Question: 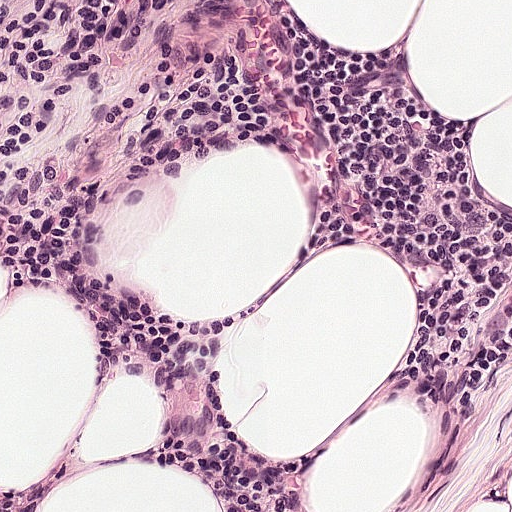
About what magnification does this crop show?

Choices:
 (A) about 10×
 (B) about 40×
 (C) about 5×
 (D) about 20×
 (E) about 2.5×

Answer: (D) about 20×
H&E-stained section of a sentinel lymph node (breast cancer), from a whole-slide image, viewed at about 20×: the field is about 0.25 mm across.